H&E-stained section of a sentinel lymph node (breast cancer), from a whole-slide image, viewed at about 5×: the field is about 0.93 mm across.
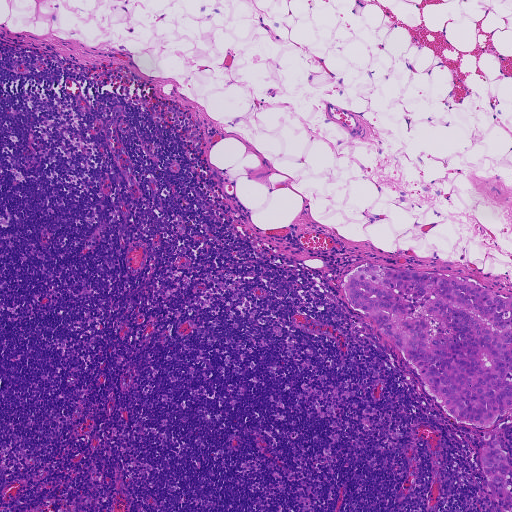
Two metastatic tumour regions, each outlined as a closed clockwise path in crop pixels (x, y), largest first: region 1: (368, 262), (458, 278), (511, 297), (511, 407), (499, 415), (495, 425), (464, 425), (446, 414), (394, 346), (350, 303), (342, 279); region 2: (496, 439), (507, 454), (510, 467), (502, 485), (506, 490), (511, 492), (511, 499), (504, 501), (493, 496), (480, 457), (489, 441).
The annotated tumour makes up about 5% of the crop.